Question: 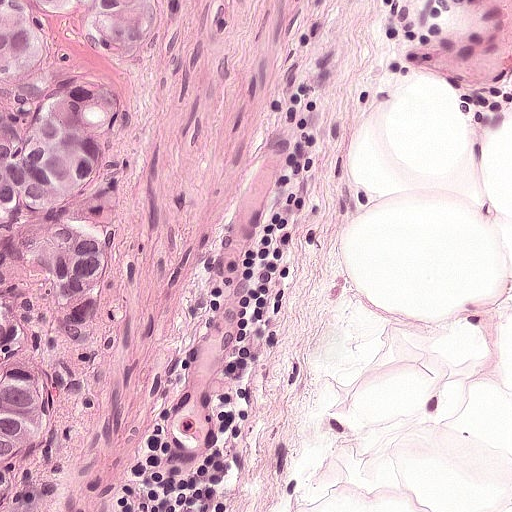
H&E-stained section of a sentinel lymph node (breast cancer), from a whole-slide image, viewed at about 20×: the field is about 0.25 mm across.
About how much of this crop is taken up by metastatic carcinoma?

Choices:
 (A) about 10% to 20%
 (B) about 25% to 45%
 (C) none: no tumour is outlined
 (D) about 50% or more
 (E) about 5% or less

Answer: (A) about 10% to 20%
About 20% of the field is tumour.
One metastatic tumour region; its boundary, reduced to 7 corners and listed clockwise: (0, 0), (163, 0), (139, 68), (126, 197), (55, 436), (44, 510), (0, 511).